Image:
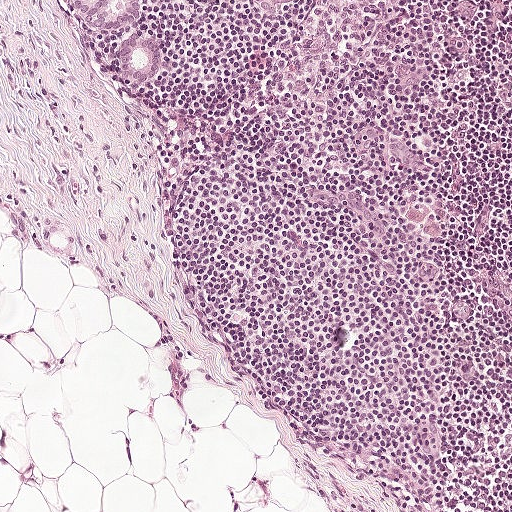
H&E-stained section of a sentinel lymph node (breast cancer), from a whole-slide image, viewed at about 10×: the field is about 0.5 mm across.
Question:
Does this lymph node field contain metastatic tumour?
Answer:
Yes.
Boundaries of two metastatic tumour regions, simplified and listed clockwise, largest first: region 1: (146, 0), (143, 13), (146, 26), (163, 43), (163, 60), (160, 70), (160, 78), (149, 83), (139, 83), (124, 77), (102, 39), (76, 22), (60, 1); region 2: (255, 0), (296, 0), (288, 5), (281, 5), (274, 13), (264, 10).
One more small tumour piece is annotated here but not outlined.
Under 5% of the image area is annotated as tumour.